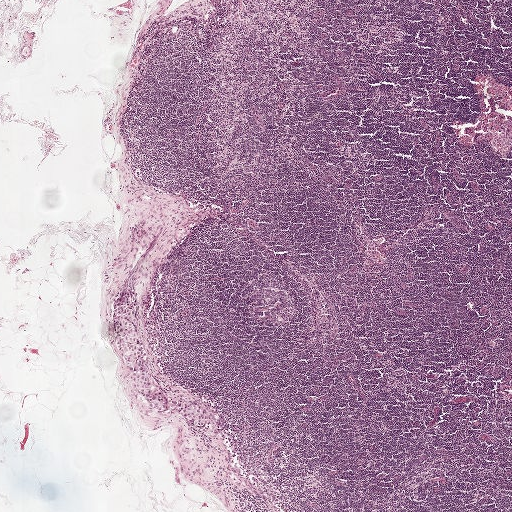
H&E-stained section of a sentinel lymph node (breast cancer), from a whole-slide image, viewed at about 2.5×: the field is about 2.0 mm across.
Question: Is there metastatic carcinoma in this field?
Answer: Yes.
The outlined metastatic tumour's edge, as a closed clockwise path of 20 points: (123, 291), (137, 293), (135, 298), (140, 307), (142, 346), (159, 384), (169, 397), (195, 404), (210, 415), (212, 424), (207, 431), (199, 431), (187, 419), (168, 416), (140, 403), (133, 396), (128, 370), (116, 354), (113, 331), (114, 305).
The annotated tumour makes up under 5% of the crop.